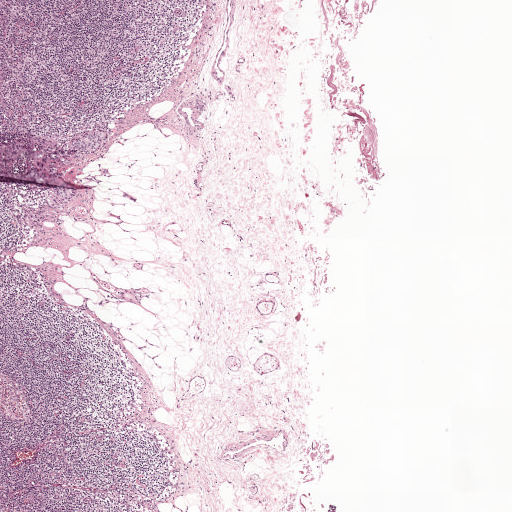
Lymph node section stained with H&E, from a whole-slide image of a breast-cancer sentinel node. Magnification about 2.5×, about 2.0 mm across the frame.
Question: Show where the tumour is in this image.
Answer: Three metastatic tumour regions, each outlined as a closed clockwise path in crop pixels (x, y), largest first: region 1: (93, 130), (105, 132), (104, 145), (100, 150), (79, 163), (64, 166), (59, 164), (57, 158), (60, 151), (73, 136); region 2: (59, 133), (58, 147), (50, 149), (41, 145), (32, 146), (21, 152), (10, 172), (0, 171), (0, 146), (22, 137); region 3: (60, 186), (91, 191), (90, 198), (82, 196), (63, 214), (51, 211), (43, 203).
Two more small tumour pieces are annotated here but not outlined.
The annotated tumour makes up under 5% of the crop.